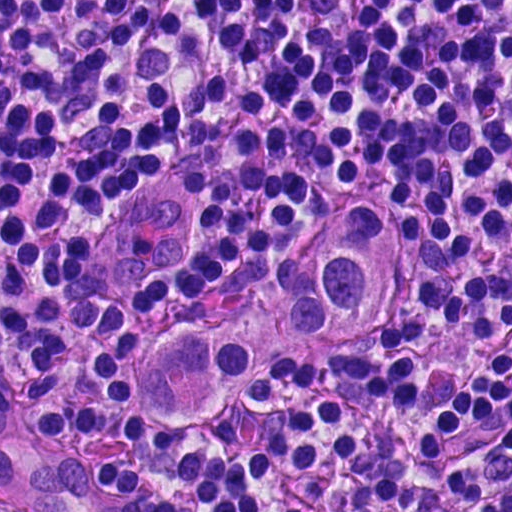
H&E-stained section of a sentinel lymph node (breast cancer), from a whole-slide image, viewed at about 40×: the field is about 0.12 mm across.
Question: Describe where the metastatic carcinoma lies in this crop.
Answer: One metastatic tumour region; its boundary, reduced to 13 corners and listed clockwise: (344, 208), (405, 217), (427, 277), (402, 333), (343, 359), (277, 365), (222, 393), (187, 442), (131, 402), (139, 341), (202, 324), (242, 277), (298, 251).
Tumour covers about 10% of the frame.